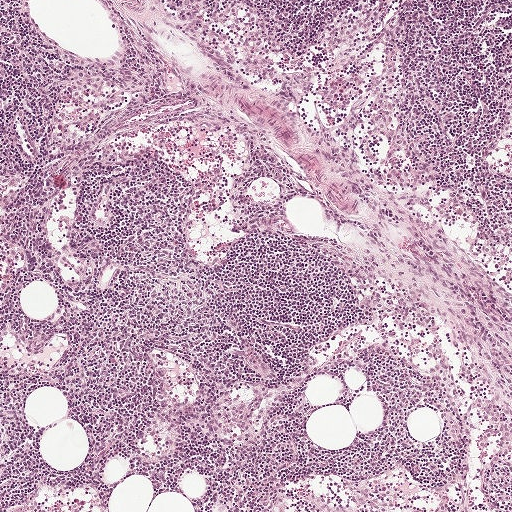
Lymph node section stained with H&E, from a whole-slide image of a breast-cancer sentinel node. Magnification about 5×, about 1 mm across the frame.
Question: Is any metastatic breast cancer visible in this crop?
Answer: No, this field holds no outlined metastasis.